Lymph node section stained with H&E, from a whole-slide image of a breast-cancer sentinel node. Magnification about 20×, about 0.25 mm across the frame.
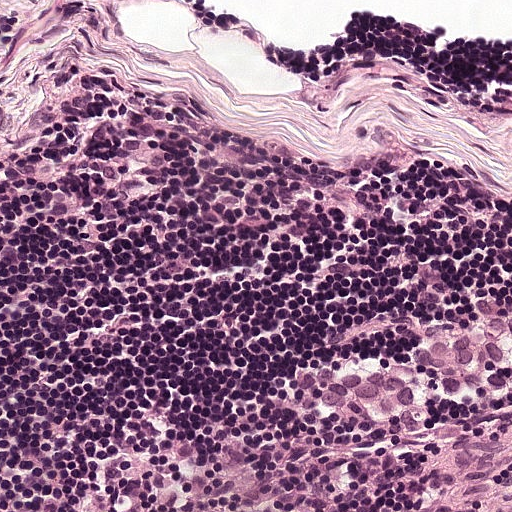
Question: Trace the edge of each tumour region in this crop, as (x, y) pixel points.
Answer: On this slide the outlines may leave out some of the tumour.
The outlined metastatic tumour's edge, as a closed clockwise path of 15 points: (484, 294), (511, 296), (511, 395), (434, 398), (402, 419), (388, 419), (364, 405), (316, 406), (299, 380), (298, 371), (318, 360), (388, 356), (412, 344), (435, 320), (466, 312).
About 5% of the image area is annotated as tumour.